Image:
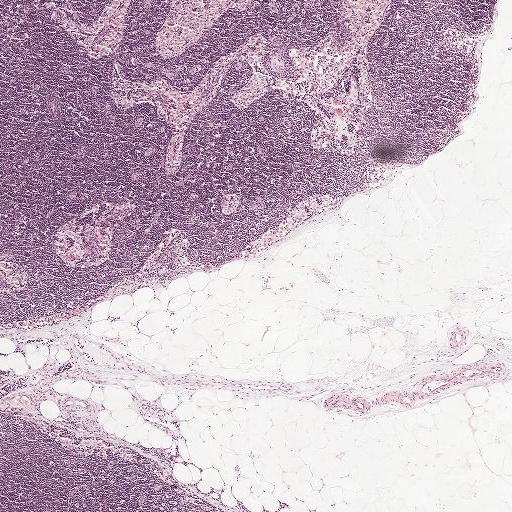
This is a crop of a whole-slide image: an H&E-stained breast-cancer sentinel lymph node section at roughly 2.5× magnification (the crop spans about 2.0 mm).
Question:
Is there metastatic carcinoma in this field?
Answer:
No. No metastatic tumour is outlined in this field.